Image:
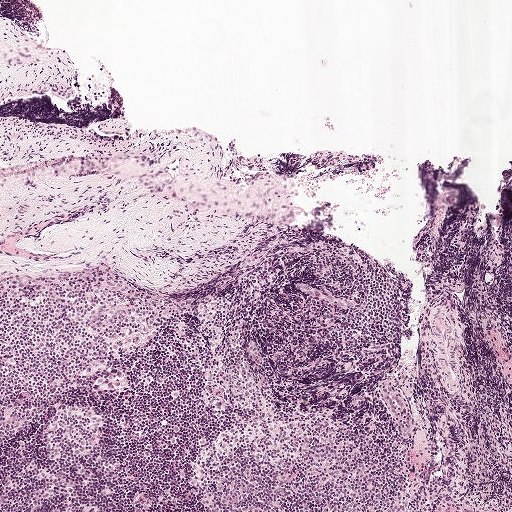
This is a crop of a whole-slide image: an H&E-stained breast-cancer sentinel lymph node section at roughly 5× magnification (the crop spans about 1 mm).
Question:
Trace the edge of each tumour region in this crop, as (x, y) pixel points.
Answer:
Three metastatic tumour regions, each outlined as a closed clockwise path in crop pixels (x, y), largest first: region 1: (107, 306), (122, 306), (125, 309), (125, 314), (108, 327), (90, 326), (87, 321), (90, 316); region 2: (116, 369), (120, 369), (124, 374), (124, 386), (116, 389), (105, 389), (97, 386), (95, 380), (98, 376), (110, 376); region 3: (102, 280), (114, 280), (130, 285), (135, 293), (135, 296), (131, 297), (124, 295), (110, 290), (101, 283).
Under 5% of the image area is annotated as tumour.